This is a crop of a whole-slide image: an H&E-stained breast-cancer sentinel lymph node section at roughly 10× magnification (the crop spans about 0.5 mm).
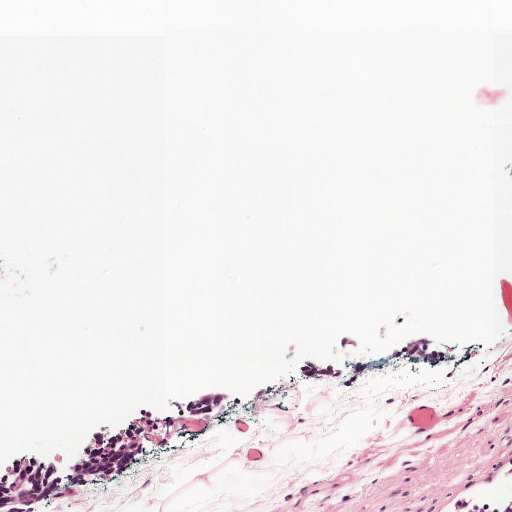
Outlines of four tumour regions, largest first (closed clockwise paths, crop pixels): region 1: (115, 423), (148, 428), (135, 467), (41, 511), (0, 511), (0, 462); region 2: (422, 335), (443, 344), (450, 357), (434, 361), (416, 361), (389, 358), (391, 349), (414, 336); region 3: (198, 394), (235, 396), (218, 412), (195, 416), (179, 405); region 4: (303, 359), (323, 361), (347, 373), (335, 378), (320, 379), (296, 373).
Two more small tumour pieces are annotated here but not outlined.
About 5% of the image area is annotated as tumour.